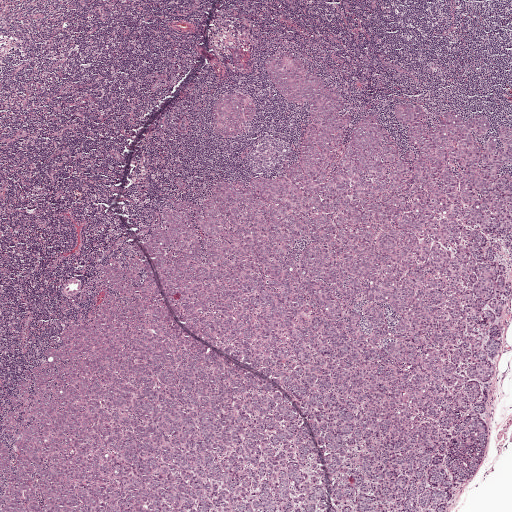
Lymph node section stained with H&E, from a whole-slide image of a breast-cancer sentinel node. Magnification about 2.5×, about 2.0 mm across the frame.
Boundaries of four metastatic tumour regions, simplified and listed clockwise, largest first: region 1: (301, 53), (345, 100), (344, 147), (375, 113), (417, 161), (401, 102), (429, 127), (480, 114), (483, 144), (511, 127), (488, 442), (446, 511), (0, 511), (1, 428), (28, 369), (94, 320), (102, 256), (123, 239), (136, 257), (167, 203), (294, 166), (309, 107), (276, 92), (272, 55); region 2: (232, 91), (246, 94), (251, 97), (255, 108), (254, 119), (249, 129), (231, 138), (220, 136), (216, 132), (212, 121), (212, 110), (217, 99); region 3: (77, 278), (82, 280), (83, 289), (77, 303), (71, 303), (63, 297), (60, 287), (66, 279); region 4: (235, 48), (240, 50), (242, 52), (241, 60), (249, 66), (251, 69), (250, 71), (236, 68), (233, 59), (233, 50).
The annotated tumour makes up about 60% of the crop.